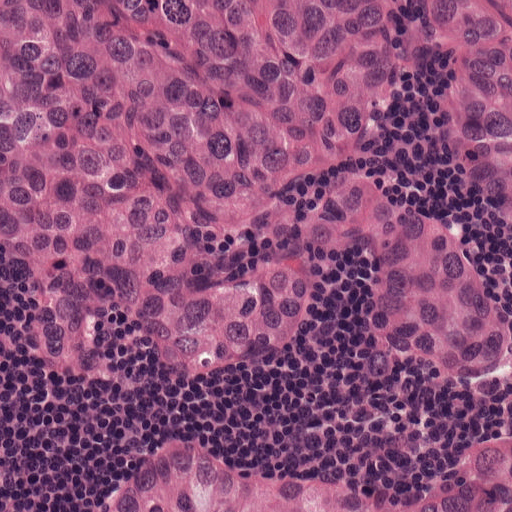
A 0.25-mm field of an H&E-stained sentinel lymph node from a breast-cancer patient (whole-slide image), shown at about 20×.
Outlines of two tumour regions, largest first (closed clockwise paths, crop pixels): region 1: (0, 0), (511, 0), (511, 378), (448, 419), (375, 362), (354, 272), (286, 369), (201, 408), (104, 408), (15, 388), (0, 410); region 2: (511, 438), (511, 511), (89, 511), (160, 447), (251, 452), (341, 472), (435, 472).
About 85% of this field is tumour.